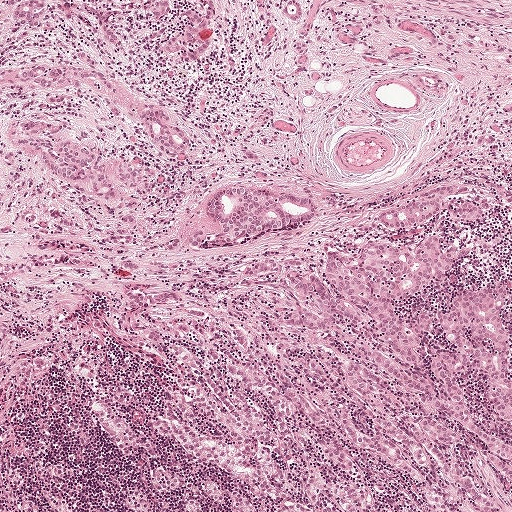
Lymph node section stained with H&E, from a whole-slide image of a breast-cancer sentinel node. Magnification about 5×, about 1 mm across the frame.
Metastatic tumour is annotated in this field.
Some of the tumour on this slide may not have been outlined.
Boundaries of two metastatic tumour regions, simplified and listed clockwise, largest first: region 1: (433, 235), (476, 250), (414, 300), (388, 300), (405, 325), (433, 317), (420, 347), (425, 368), (450, 347), (444, 306), (474, 286), (509, 288), (499, 317), (511, 422), (489, 412), (475, 373), (458, 384), (477, 421), (511, 444), (511, 492), (488, 447), (439, 414), (472, 482), (498, 507), (483, 509), (448, 474), (431, 462), (418, 468), (374, 434), (372, 405), (284, 320), (285, 308), (311, 306), (291, 286), (293, 274), (331, 260), (337, 246), (358, 254), (379, 240), (414, 246); region 2: (239, 184), (280, 195), (298, 195), (316, 204), (320, 212), (320, 223), (288, 224), (281, 230), (236, 239), (229, 243), (206, 236), (203, 243), (195, 246), (187, 245), (191, 232), (215, 229), (206, 208), (215, 190), (224, 186).
About 15% of the image area is annotated as tumour.